Question: 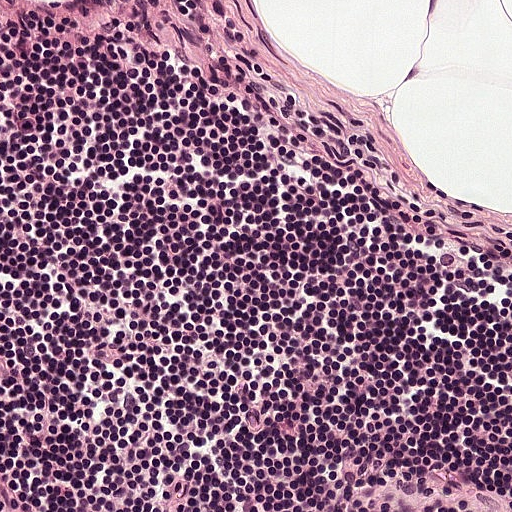
Lymph node section stained with H&E, from a whole-slide image of a breast-cancer sentinel node. Magnification about 20×, about 0.25 mm across the frame.
About how much of this crop is taken up by metastatic carcinoma?

Choices:
 (A) none: no tumour is outlined
 (B) about 5% or less
 (C) about 10% to 20%
 (D) about 25% to 45%
 (E) about 50% or more

Answer: (A) none: no tumour is outlined
No metastatic tumour is outlined in this field.